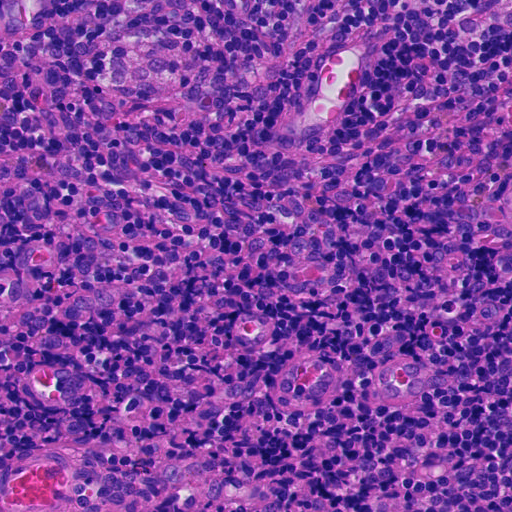
A 0.23-mm field of an H&E-stained sentinel lymph node from a breast-cancer patient (whole-slide image), shown at about 20×.